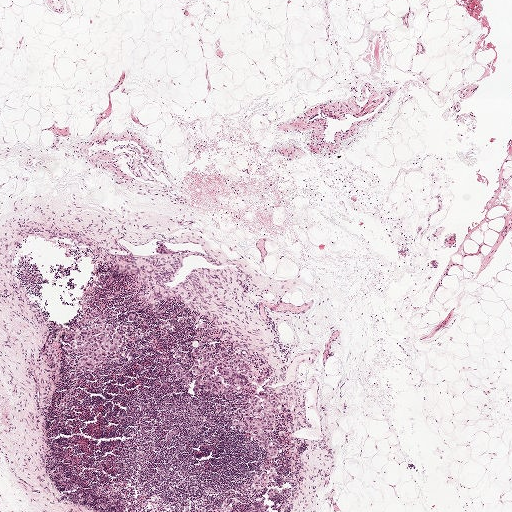
A 2.0-mm field of an H&E-stained sentinel lymph node from a breast-cancer patient (whole-slide image), shown at about 2.5×.
Question: Does this lymph node field contain metastatic tumour?
Answer: Yes.
Six metastatic tumour regions, each outlined as a closed clockwise path in crop pixels (x, y), largest first: region 1: (207, 322), (217, 330), (217, 350), (224, 350), (229, 346), (228, 351), (231, 354), (242, 352), (253, 372), (263, 366), (269, 366), (272, 375), (267, 377), (253, 375), (249, 381), (262, 379), (265, 383), (252, 383), (259, 388), (250, 388), (244, 395), (235, 394), (230, 399), (219, 393), (208, 397), (211, 389), (196, 383), (195, 379), (201, 377), (192, 372), (191, 369), (199, 366), (200, 356), (193, 351), (198, 349), (200, 339), (207, 334), (198, 332), (195, 324); region 2: (94, 311), (99, 313), (105, 322), (112, 326), (121, 335), (120, 360), (114, 359), (114, 355), (102, 358), (92, 371), (88, 373), (76, 371), (79, 359), (84, 355), (75, 353), (70, 348), (70, 345), (66, 338), (68, 335), (73, 330), (81, 330), (81, 320); region 3: (266, 391), (273, 395), (280, 406), (282, 419), (280, 421), (278, 419), (278, 414), (272, 408), (270, 409), (275, 416), (275, 429), (270, 438), (278, 451), (277, 457), (271, 460), (265, 458), (265, 449), (258, 446), (249, 438), (251, 432), (241, 432), (239, 426), (231, 422), (231, 418), (234, 411), (239, 410), (240, 415), (242, 412), (240, 407), (244, 406), (248, 408), (250, 402), (248, 398), (252, 394), (255, 396), (264, 406), (262, 398), (257, 393); region 4: (278, 460), (281, 461), (281, 464), (276, 465), (279, 470), (264, 488), (258, 489), (251, 483), (251, 479), (253, 476), (261, 476), (265, 471), (261, 467), (263, 464), (270, 465); region 5: (174, 364), (178, 364), (189, 374), (188, 381), (184, 382), (181, 379), (177, 379), (175, 376), (170, 374), (168, 367); region 6: (161, 322), (168, 322), (173, 325), (174, 328), (174, 330), (173, 332), (171, 332), (168, 330), (167, 336), (164, 336), (161, 333), (161, 331), (162, 330), (160, 327).
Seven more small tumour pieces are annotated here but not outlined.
About 5% of the image area is annotated as tumour.